Image:
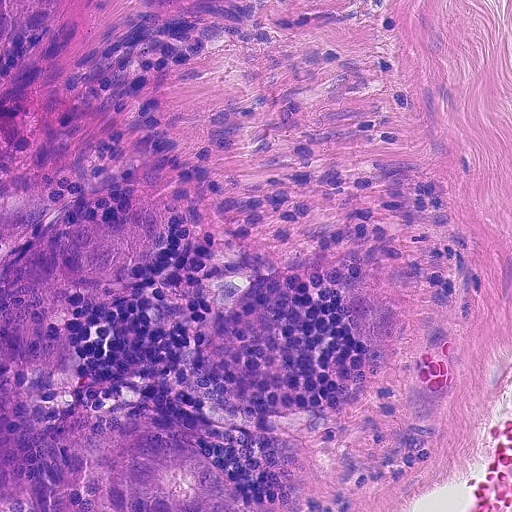
Lymph node section stained with H&E, from a whole-slide image of a breast-cancer sentinel node. Magnification about 20×, about 0.23 mm across the frame.
Question:
Show where the tumour is in this image.
Answer:
Outlines of four tumour regions, largest first (closed clockwise paths, crop pixels): region 1: (0, 416), (3, 423), (30, 432), (84, 416), (140, 424), (154, 436), (182, 441), (206, 456), (246, 495), (231, 511), (0, 511); region 2: (0, 0), (103, 0), (94, 14), (112, 34), (74, 76), (76, 106), (104, 104), (117, 128), (51, 181), (0, 195), (0, 69), (46, 25), (16, 41), (0, 58); region 3: (156, 189), (168, 214), (148, 268), (126, 286), (74, 308), (64, 362), (6, 372), (0, 381), (0, 274), (28, 240), (52, 226), (108, 215); region 4: (356, 285), (380, 296), (402, 312), (408, 322), (408, 335), (402, 346), (392, 353), (368, 346), (358, 338), (351, 327), (346, 302), (346, 290).
About 20% of the image area is annotated as tumour.